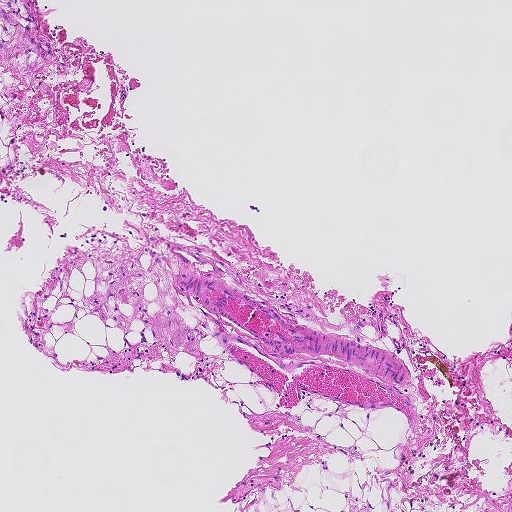
A 0.93-mm field of an H&E-stained sentinel lymph node from a breast-cancer patient (whole-slide image), shown at about 5×.